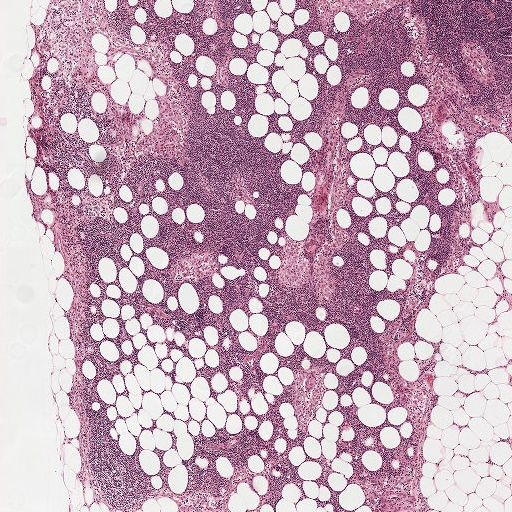
A 2.0-mm field of an H&E-stained sentinel lymph node from a breast-cancer patient (whole-slide image), shown at about 2.5×.